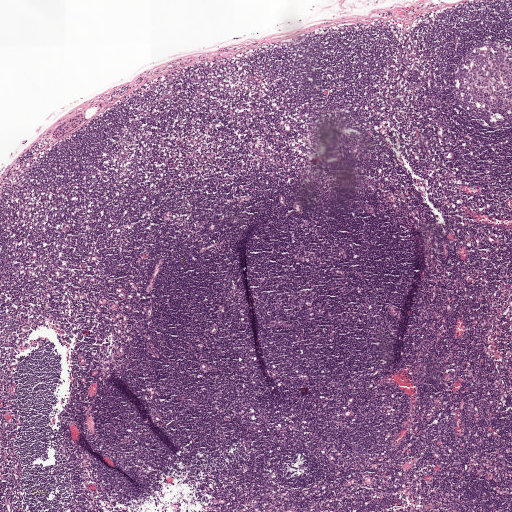
Lymph node section stained with H&E, from a whole-slide image of a breast-cancer sentinel node. Magnification about 2.5×, about 2.0 mm across the frame.
Question: Trace the edge of each tumour region in this crop, as (x, y) pixel points.
Answer: One metastatic tumour region; its boundary, reduced to 9 corners and listed clockwise: (82, 113), (83, 115), (83, 122), (70, 133), (59, 139), (53, 138), (51, 135), (55, 129), (74, 114).
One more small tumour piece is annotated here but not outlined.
Tumour covers under 5% of the frame.